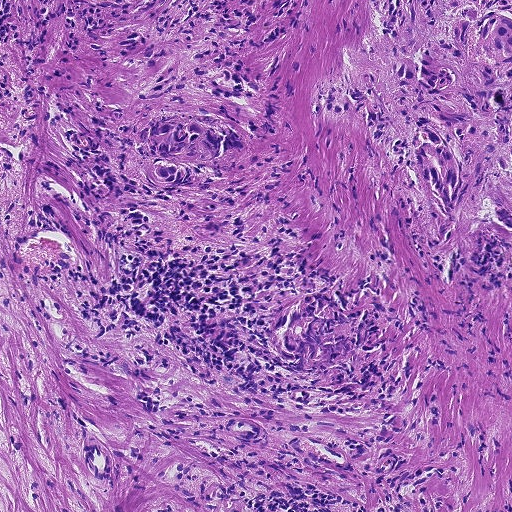
This is a crop of a whole-slide image: an H&E-stained breast-cancer sentinel lymph node section at roughly 10× magnification (the crop spans about 0.46 mm).
Question: Does this lymph node field contain metastatic tumour?
Answer: Yes.
Outlines of two tumour regions, largest first (closed clockwise paths, crop pixels): region 1: (371, 0), (511, 0), (511, 242), (497, 228), (471, 222), (453, 254), (430, 258), (402, 187), (355, 116), (310, 110), (318, 86), (346, 61), (344, 48), (371, 42), (378, 31); region 2: (178, 121), (201, 121), (220, 131), (221, 152), (185, 164), (180, 180), (158, 185), (151, 166), (154, 161), (143, 141), (156, 125).
The annotated tumour makes up about 15% of the crop.